Question: 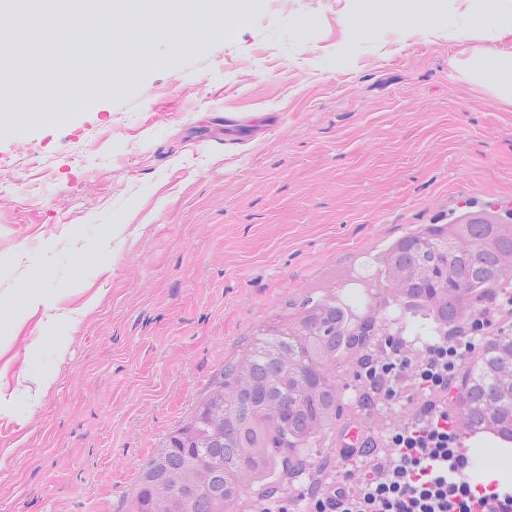
This is a crop of a whole-slide image: an H&E-stained breast-cancer sentinel lymph node section at roughly 20× magnification (the crop spans about 0.26 mm).
About how much of this crop is taken up by metastatic carcinoma?

Choices:
 (A) about 25% to 45%
 (B) about 10% to 20%
 (C) about 5% or less
 (D) about 50% or more
 (E) none: no tumour is outlined

Answer: (A) about 25% to 45%
About 25% of the field is tumour.
One metastatic tumour region; its boundary, reduced to 15 corners and listed clockwise: (468, 199), (497, 200), (511, 215), (511, 447), (460, 442), (440, 420), (436, 390), (458, 334), (421, 382), (274, 495), (241, 511), (131, 511), (132, 472), (224, 350), (314, 268).